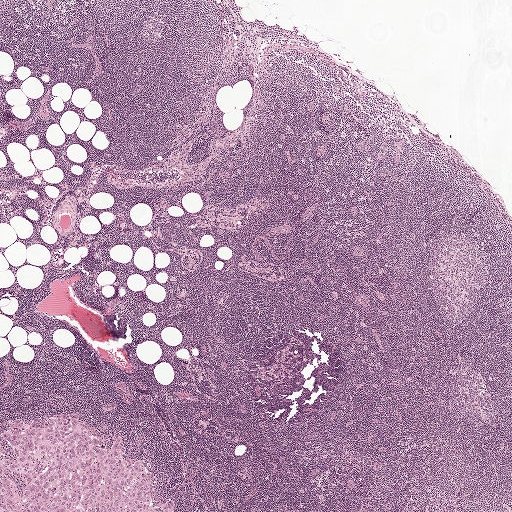
H&E-stained section of a sentinel lymph node (breast cancer), from a whole-slide image, viewed at about 2.5×: the field is about 2.0 mm across.
Metastatic tumour outline, simplified to 17 points and listed clockwise in crop pixels (x, y): (56, 416), (86, 426), (109, 449), (120, 436), (125, 458), (146, 465), (154, 482), (153, 499), (172, 503), (175, 511), (0, 511), (0, 442), (10, 458), (14, 453), (1, 433), (13, 419), (33, 422).
About 5% of the image area is annotated as tumour.